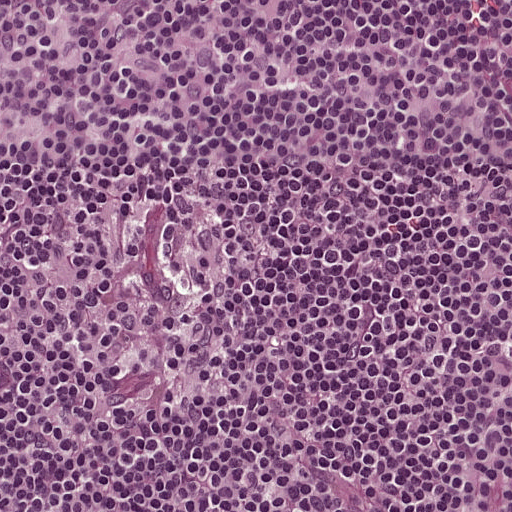
H&E-stained section of a sentinel lymph node (breast cancer), from a whole-slide image, viewed at about 20×: the field is about 0.25 mm across.